Question: 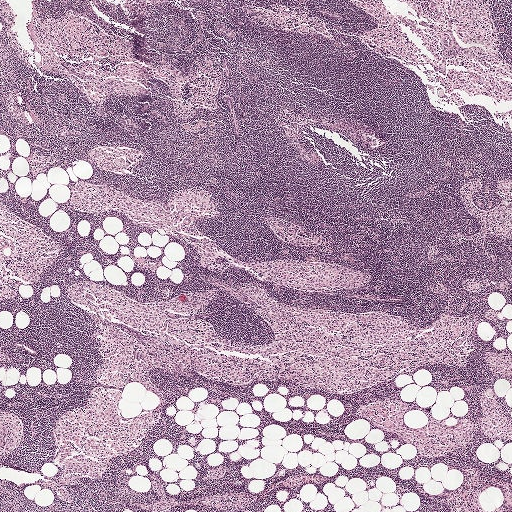
About what magnification does this crop show?

Choices:
 (A) about 20×
 (B) about 2.5×
 (C) about 10×
 (D) about 40×
 (E) about 5×

Answer: (B) about 2.5×
Lymph node section stained with H&E, from a whole-slide image of a breast-cancer sentinel node. Magnification about 2.5×, about 2.0 mm across the frame.